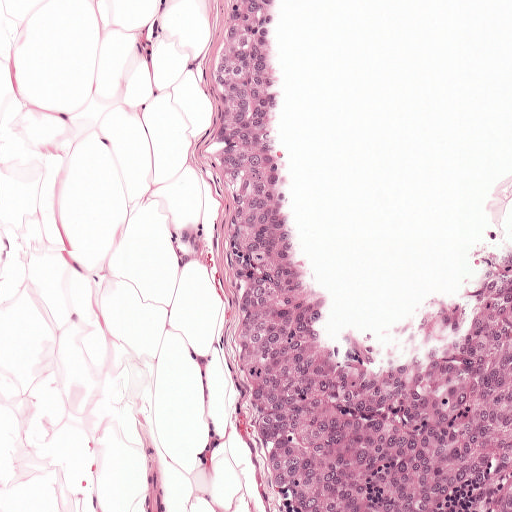
Lymph node section stained with H&E, from a whole-slide image of a breast-cancer sentinel node. Magnification about 10×, about 0.5 mm across the frame.
Question: Which parts of this field are metastatic tumour? Answer with the outline of each region, in pixels.
Answer: Metastatic tumour outline, simplified to 12 points and listed clockwise in crop pixels (x, y): (285, 0), (290, 164), (306, 254), (347, 337), (433, 308), (491, 185), (511, 167), (511, 511), (284, 511), (235, 348), (208, 44), (224, 1).
About 30% of the image area is annotated as tumour.